Question: 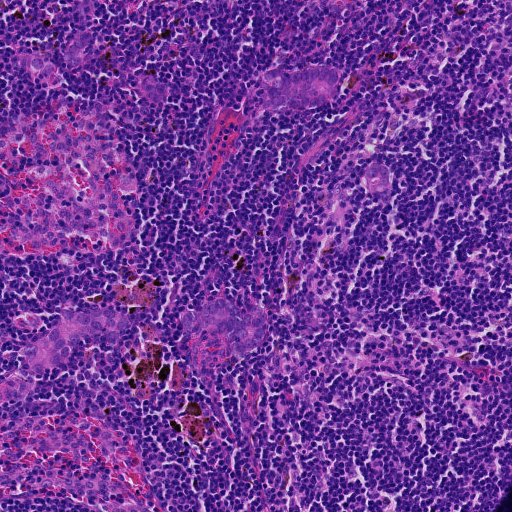
Which magnification is this H&E lymph node field most likely shown at?

Choices:
 (A) about 10×
 (B) about 5×
 (C) about 20×
 (D) about 2.5×
 (E) about 40×

Answer: (A) about 10×
A 0.46-mm field of an H&E-stained sentinel lymph node from a breast-cancer patient (whole-slide image), shown at about 10×.
Five metastatic tumour regions, each outlined as a closed clockwise path in crop pixels (x, y), largest first: region 1: (96, 306), (125, 312), (129, 320), (128, 330), (122, 339), (114, 344), (95, 335), (60, 366), (41, 373), (32, 372), (19, 356), (22, 347), (56, 325), (59, 315), (66, 308), (86, 310); region 2: (217, 298), (227, 300), (235, 306), (254, 304), (263, 310), (266, 320), (263, 340), (256, 347), (247, 352), (236, 354), (225, 346), (207, 338), (196, 338), (188, 344), (182, 326), (183, 316), (190, 309), (201, 309), (207, 301); region 3: (310, 66), (331, 66), (340, 72), (342, 82), (340, 92), (332, 98), (314, 107), (270, 112), (257, 92), (261, 83), (262, 73), (270, 68), (291, 72); region 4: (374, 158), (383, 159), (390, 166), (392, 176), (390, 187), (382, 192), (373, 192), (366, 184), (363, 173), (366, 164); region 5: (90, 30), (90, 40), (87, 49), (79, 55), (80, 64), (66, 64), (64, 55), (66, 45), (81, 31).
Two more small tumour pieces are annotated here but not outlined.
Tumour covers about 5% of the frame.